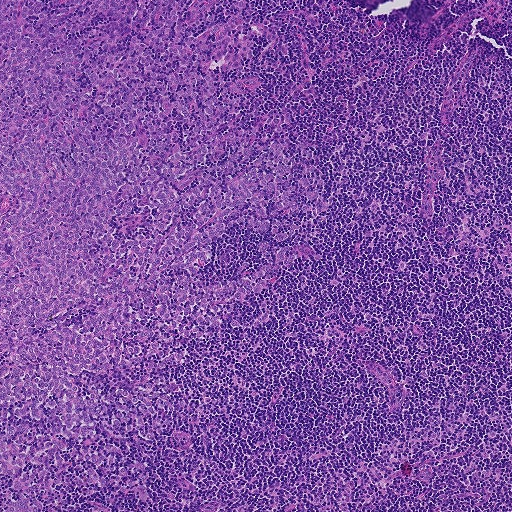
A 0.93-mm field of an H&E-stained sentinel lymph node from a breast-cancer patient (whole-slide image), shown at about 5×.
Question: Describe where the metastatic carcinoma lies in this crop.
Answer: The outlined metastatic tumour's edge, as a closed clockwise path of 36 points: (0, 0), (182, 0), (197, 37), (242, 0), (252, 59), (210, 67), (218, 93), (256, 83), (222, 133), (283, 132), (209, 173), (224, 185), (286, 140), (287, 176), (306, 167), (306, 140), (314, 172), (290, 181), (329, 209), (266, 202), (292, 234), (240, 223), (199, 274), (262, 240), (322, 258), (170, 332), (180, 360), (77, 376), (178, 387), (151, 442), (93, 428), (142, 502), (60, 454), (32, 498), (61, 511), (3, 511).
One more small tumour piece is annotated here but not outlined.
The annotated tumour makes up about 40% of the crop.